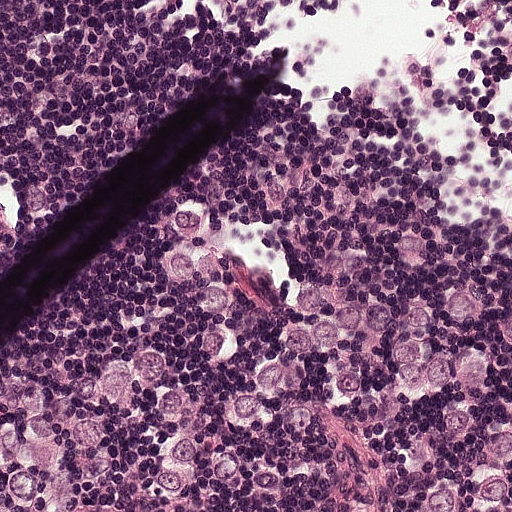
A 0.25-mm field of an H&E-stained sentinel lymph node from a breast-cancer patient (whole-slide image), shown at about 20×.
Metastatic tumour is annotated in this field.
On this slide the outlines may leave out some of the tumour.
Outlines of two tumour regions, largest first (closed clockwise paths, crop pixels): region 1: (87, 197), (336, 269), (345, 271), (317, 256), (460, 270), (511, 290), (511, 511), (0, 511), (0, 365), (162, 232); region 2: (0, 177), (53, 182), (82, 194), (75, 192), (73, 194), (52, 230), (46, 237), (14, 260), (9, 260), (0, 266).
The annotated tumour makes up about 50% of the crop.